H&E-stained section of a sentinel lymph node (breast cancer), from a whole-slide image, viewed at about 2.5×: the field is about 2.0 mm across.
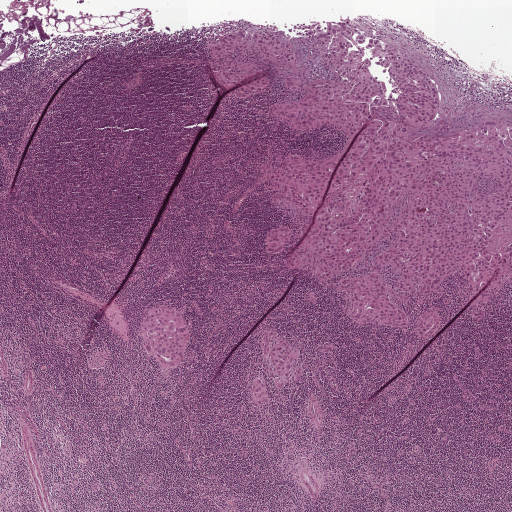
Boundaries of four metastatic tumour regions, simplified and listed clockwise, largest first: region 1: (348, 17), (435, 80), (448, 105), (436, 131), (511, 121), (511, 279), (488, 316), (471, 318), (453, 278), (429, 303), (391, 297), (403, 329), (356, 326), (336, 286), (370, 270), (395, 232), (323, 284), (283, 266), (298, 234), (269, 255), (268, 230), (303, 218), (275, 210), (254, 171), (287, 153), (325, 160), (344, 141), (276, 122), (272, 105), (308, 93), (284, 88), (262, 58), (272, 85), (248, 99), (206, 67), (207, 37), (250, 23), (279, 30), (324, 78), (292, 25); region 2: (164, 304), (175, 309), (183, 317), (191, 326), (193, 338), (185, 360), (175, 368), (164, 371), (154, 365), (139, 346), (137, 334), (139, 322), (145, 312); region 3: (272, 330), (286, 338), (298, 349), (303, 365), (303, 373), (300, 380), (292, 383), (287, 390), (279, 390), (272, 387), (267, 380), (265, 372), (266, 364), (263, 356), (261, 340), (263, 332); region 4: (255, 377), (260, 377), (264, 384), (269, 400), (265, 406), (257, 406), (251, 400), (248, 392).
The annotated tumour makes up about 25% of the crop.